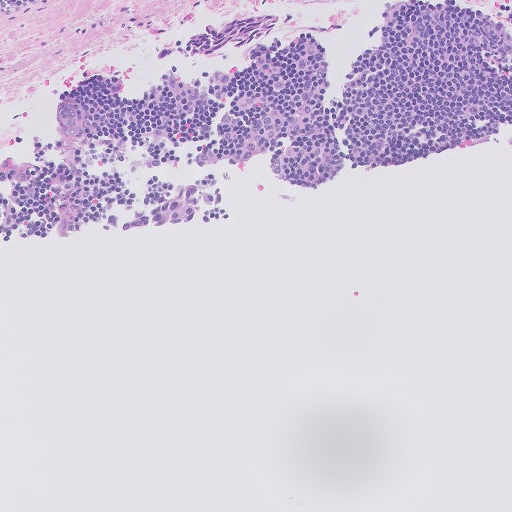
Lymph node section stained with H&E, from a whole-slide image of a breast-cancer sentinel node. Magnification about 10×, about 0.51 mm across the frame.
Two metastatic tumour regions, each outlined as a closed clockwise path in crop pixels (x, y), largest first: region 1: (296, 7), (292, 24), (228, 60), (178, 65), (148, 56), (165, 37), (234, 14); region 2: (187, 182), (227, 182), (227, 204), (207, 208), (179, 230), (131, 235), (96, 230), (107, 211), (120, 214).
The annotated tumour makes up about 5% of the crop.